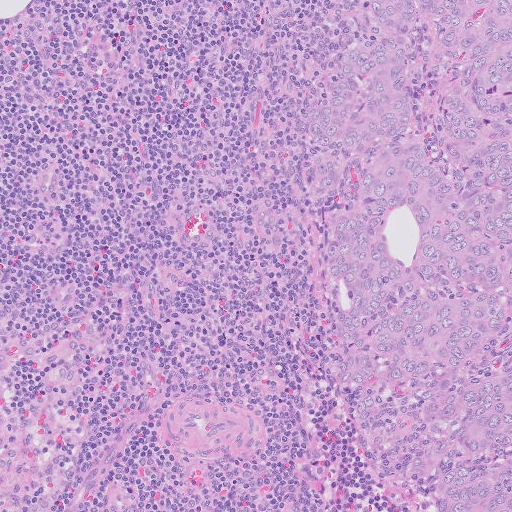
Lymph node section stained with H&E, from a whole-slide image of a breast-cancer sentinel node. Magnification about 10×, about 0.51 mm across the frame.
Tumour region outline (a closed clockwise path, crop pixels): (326, 0), (511, 0), (511, 511), (393, 511), (320, 367), (306, 126).
Tumour covers about 35% of the frame.